Question: 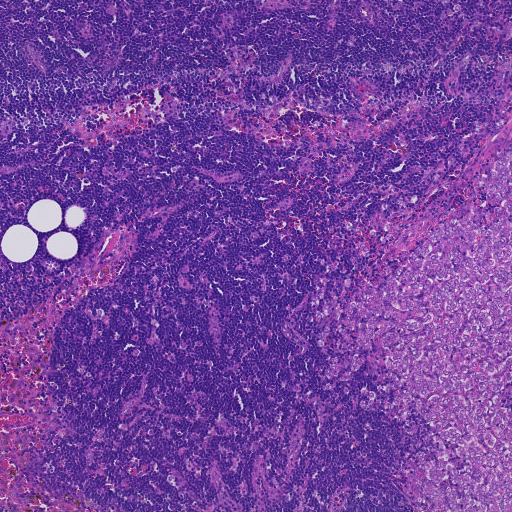
Lymph node section stained with H&E, from a whole-slide image of a breast-cancer sentinel node. Magnification about 5×, about 0.93 mm across the frame.
What fraction of the image area is metastatic tumour?

Choices:
 (A) about 25% to 45%
 (B) about 5% or less
 (C) about 10% to 20%
 (D) none: no tumour is outlined
 (E) about 50% or more

Answer: (C) about 10% to 20%
About 15% of the field is tumour.
Outlines of six tumour regions, largest first (closed clockwise paths, crop pixels): region 1: (507, 150), (511, 511), (429, 511), (393, 477), (419, 452), (427, 418), (360, 408), (363, 394), (392, 401), (396, 390), (376, 386), (392, 379), (382, 334), (352, 378), (327, 390), (324, 370), (340, 355), (317, 341), (324, 328), (341, 334), (336, 308), (462, 201), (500, 204), (478, 182); region 2: (396, 217), (407, 224), (394, 243), (377, 254), (362, 254), (352, 236), (343, 230), (346, 222), (370, 229), (380, 228), (389, 219); region 3: (347, 275), (354, 278), (347, 296), (330, 313), (318, 320), (312, 313), (308, 301), (322, 276), (332, 276), (329, 285), (330, 294), (338, 288); region 4: (429, 166), (453, 179), (453, 184), (448, 188), (432, 184), (421, 176); region 5: (486, 118), (489, 122), (488, 130), (478, 135), (474, 134), (472, 128), (474, 119); region 6: (505, 107), (509, 110), (508, 121), (503, 126), (498, 126), (498, 110).
Question: 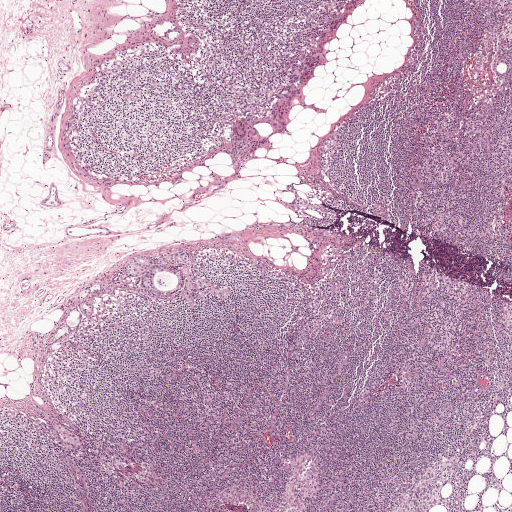
H&E-stained section of a sentinel lymph node (breast cancer), from a whole-slide image, viewed at about 2.5×: the field is about 2.0 mm across.
What fraction of the image area is metastatic tumour?

Choices:
 (A) about 50% or more
 (B) none: no tumour is outlined
 (C) about 5% or less
 (D) about 10% to 20%
 (E) about 25% to 45%

Answer: (C) about 5% or less
Under 5% of the field is tumour.
Outlines of two tumour regions, largest first (closed clockwise paths, crop pixels): region 1: (174, 250), (186, 252), (195, 261), (197, 271), (219, 284), (231, 285), (231, 298), (228, 302), (220, 301), (207, 296), (206, 301), (199, 302), (196, 292), (194, 312), (182, 297), (153, 295), (141, 287), (140, 277), (130, 278), (123, 272), (121, 262), (127, 258); region 2: (58, 424), (85, 439), (86, 444), (83, 449), (77, 449), (66, 444), (52, 431), (52, 425).
Question: 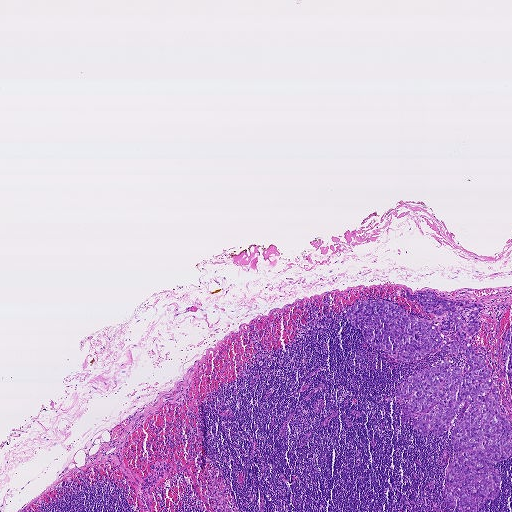
Lymph node section stained with H&E, from a whole-slide image of a breast-cancer sentinel node. Magnification about 2.5×, about 1.9 mm across the frame.
What fraction of the image area is metastatic tumour?

Choices:
 (A) none: no tumour is outlined
 (B) about 25% to 45%
 (C) about 50% or more
 (D) about 5% or less
 (E) about 10% to 20%

Answer: (D) about 5% or less
About 5% of the field is tumour.
Boundaries of two metastatic tumour regions, simplified and listed clockwise, largest first: region 1: (407, 289), (484, 306), (475, 318), (481, 328), (470, 340), (487, 357), (499, 414), (511, 431), (511, 455), (491, 466), (502, 482), (496, 498), (475, 511), (449, 507), (444, 484), (457, 415), (439, 436), (431, 430), (421, 435), (412, 417), (401, 420), (409, 397), (395, 395), (399, 385), (444, 360), (466, 370), (466, 356), (436, 349), (403, 361), (370, 346), (345, 311), (370, 300), (395, 304), (434, 324), (444, 318), (403, 297); region 2: (511, 326), (511, 378), (508, 371), (507, 364), (509, 358), (509, 355), (507, 358), (504, 365), (504, 361), (502, 348), (506, 332).
Question: 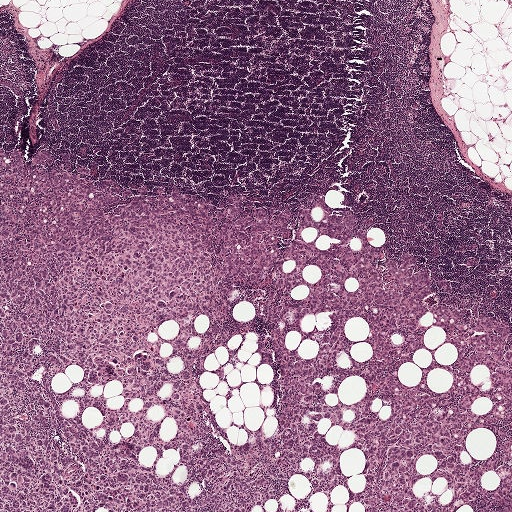
Lymph node section stained with H&E, from a whole-slide image of a breast-cancer sentinel node. Magnification about 2.5×, about 2.0 mm across the frame.
What fraction of the image area is metastatic tumour?

Choices:
 (A) about 25% to 45%
 (B) about 5% or less
 (C) about 50% or more
 (D) none: no tumour is outlined
 (E) about 10% to 20%

Answer: (C) about 50% or more
About 50% of the field is tumour.
Tumour region outline (a closed clockwise path, crop pixels): (0, 150), (66, 155), (134, 194), (288, 210), (286, 250), (319, 196), (382, 248), (381, 268), (412, 255), (450, 285), (447, 307), (511, 323), (511, 511), (346, 511), (340, 486), (331, 511), (270, 499), (266, 511), (0, 511).
The outline encloses 57 non-tumour holes totalling about 15% of the region's area.